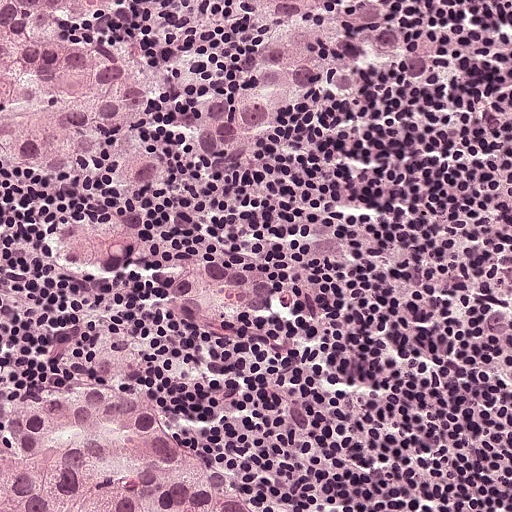
This is a crop of a whole-slide image: an H&E-stained breast-cancer sentinel lymph node section at roughly 20× magnification (the crop spans about 0.25 mm).
Metastatic tumour is annotated in this field.
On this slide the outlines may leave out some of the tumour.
Boundaries of five metastatic tumour regions, simplified and listed clockwise, largest first: region 1: (128, 328), (146, 338), (144, 360), (118, 377), (154, 394), (168, 426), (258, 511), (0, 511), (0, 436), (32, 385), (111, 376), (84, 356), (96, 332); region 2: (0, 0), (123, 0), (59, 30), (74, 45), (132, 38), (138, 58), (175, 78), (150, 106), (138, 133), (170, 173), (148, 192), (126, 192), (112, 178), (119, 134), (64, 182), (2, 161); region 3: (249, 0), (392, 0), (386, 18), (434, 44), (435, 64), (424, 81), (393, 80), (372, 62), (368, 80), (351, 97), (308, 94), (281, 124), (262, 162), (228, 182), (202, 172), (186, 146), (190, 120), (230, 82), (236, 54), (256, 44); region 4: (236, 248), (270, 268), (280, 312), (248, 333), (210, 340), (172, 318), (162, 288), (180, 260); region 5: (141, 208), (158, 237), (128, 276), (102, 276), (72, 272), (50, 253), (45, 226), (68, 222), (104, 222), (119, 212).
The annotated tumour makes up about 35% of the crop.